Question: 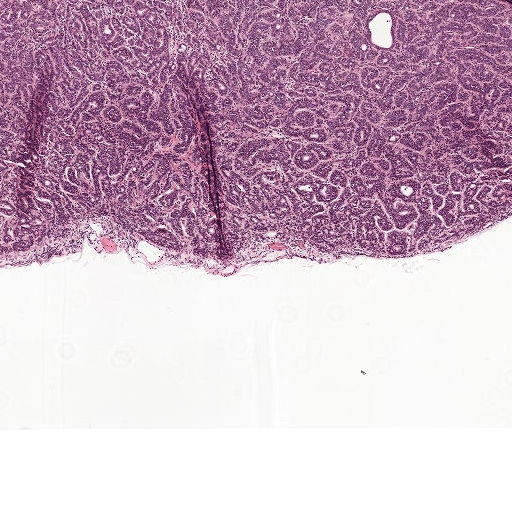
This is a crop of a whole-slide image: an H&E-stained breast-cancer sentinel lymph node section at roughly 2.5× magnification (the crop spans about 2.0 mm).
Estimate the proportion of this field that is metastatic tumour.

Choices:
 (A) about 5% or less
 (B) none: no tumour is outlined
 (C) about 50% or more
 (D) about 25% to 45%
 (E) about 10% to 20%

Answer: (D) about 25% to 45%
About 45% of the field is tumour.
One metastatic tumour region; its boundary, reduced to 14 corners and listed clockwise: (0, 0), (511, 4), (511, 212), (500, 222), (418, 256), (293, 236), (232, 259), (215, 137), (187, 84), (208, 164), (211, 256), (162, 247), (102, 216), (0, 258).